Question: 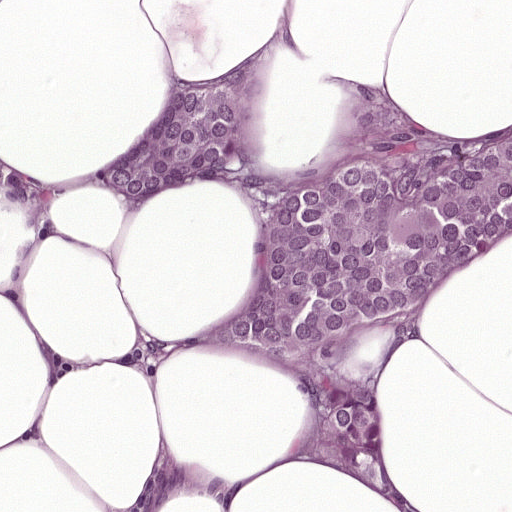
H&E-stained section of a sentinel lymph node (breast cancer), from a whole-slide image, viewed at about 20×: the field is about 0.25 mm across.
Roughly what share of this field is metastatic tumour?

Choices:
 (A) about 25% to 45%
 (B) about 5% or less
 (C) about 10% to 20%
 (D) about 50% or more
 (E) none: no tumour is outlined

Answer: (C) about 10% to 20%
About 20% of the field is tumour.
One metastatic tumour region; its boundary, reduced to 20 corners and listed clockwise: (208, 83), (247, 112), (236, 158), (274, 188), (315, 160), (511, 125), (511, 221), (472, 237), (421, 300), (346, 314), (323, 346), (374, 406), (358, 455), (323, 441), (301, 386), (234, 360), (273, 226), (244, 187), (108, 166), (121, 120).